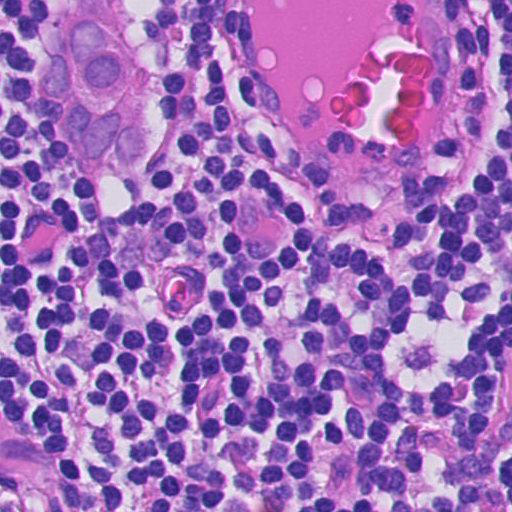
Lymph node section stained with H&E, from a whole-slide image of a breast-cancer sentinel node. Magnification about 40×, about 0.12 mm across the frame.
Metastatic tumour outline, simplified to 9 points and listed clockwise in crop pixels (x, y): (78, 4), (101, 4), (157, 75), (152, 117), (158, 147), (138, 176), (104, 171), (33, 119), (29, 66).
Tumour covers about 5% of the frame.